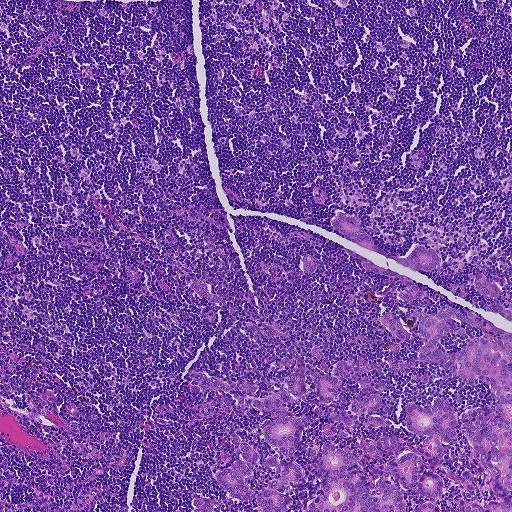
This is a crop of a whole-slide image: an H&E-stained breast-cancer sentinel lymph node section at roughly 5× magnification (the crop spans about 0.93 mm).
The outlined metastatic tumour's edge, as a closed clockwise path of 40 points: (335, 212), (402, 258), (434, 250), (424, 290), (465, 316), (450, 285), (481, 308), (481, 272), (511, 304), (511, 511), (300, 511), (323, 480), (317, 425), (282, 511), (214, 481), (240, 445), (272, 456), (272, 412), (191, 372), (257, 385), (258, 400), (292, 371), (371, 359), (385, 423), (363, 436), (422, 452), (406, 405), (444, 399), (462, 427), (467, 409), (496, 408), (489, 383), (418, 359), (420, 337), (372, 319), (390, 312), (414, 333), (414, 309), (440, 309), (365, 270).
About 15% of this field is tumour.